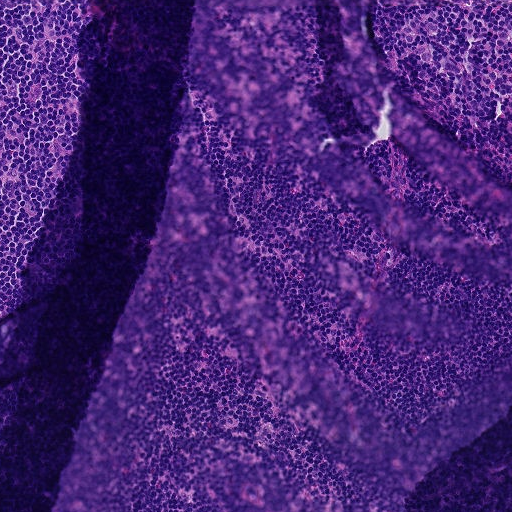
This is a crop of a whole-slide image: an H&E-stained breast-cancer sentinel lymph node section at roughly 10× magnification (the crop spans about 0.46 mm).
Question: Is there metastatic carcinoma in this field?
Answer: No, this field holds no outlined metastasis.